Question: 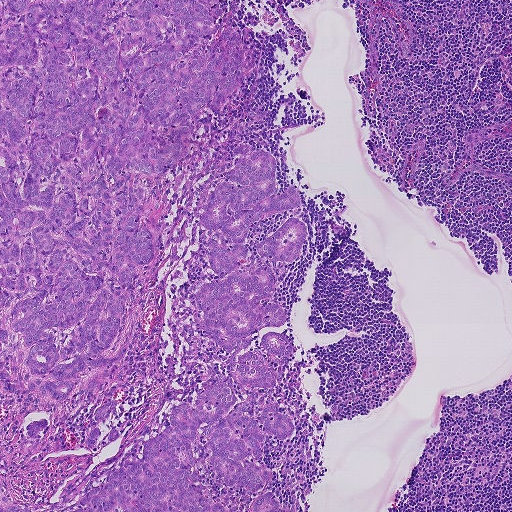
Lymph node section stained with H&E, from a whole-slide image of a breast-cancer sentinel node. Magnification about 5×, about 0.93 mm across the frame.
Estimate the proportion of this field that is metastatic tumour.

Choices:
 (A) about 5% or less
 (B) about 25% to 45%
 (C) about 10% to 20%
 (D) about 50% or more
 (E) none: no tumour is outlined

Answer: (D) about 50% or more
About 55% of the field is tumour.
The outlined metastatic tumour's edge, as a closed clockwise path of 24 points: (0, 0), (240, 0), (255, 69), (270, 72), (249, 110), (271, 114), (235, 146), (269, 153), (276, 196), (291, 184), (302, 201), (250, 228), (247, 244), (292, 216), (306, 230), (274, 288), (293, 353), (272, 402), (293, 428), (264, 434), (263, 451), (267, 491), (298, 508), (0, 511).